This is a crop of a whole-slide image: an H&E-stained breast-cancer sentinel lymph node section at roughly 20× magnification (the crop spans about 0.26 mm).
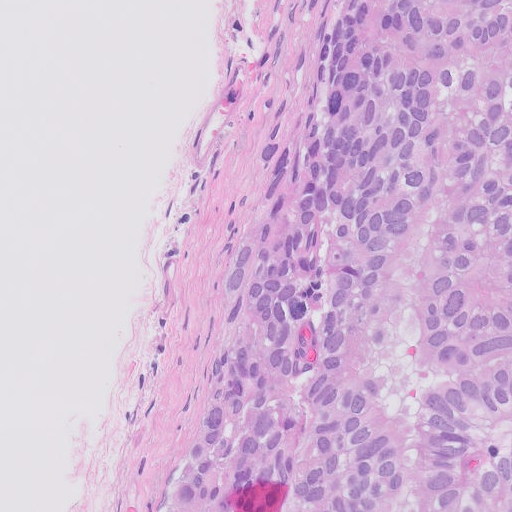
The outlined metastatic tumour's edge, as a closed clockwise path of 8 points: (325, 0), (511, 0), (511, 511), (157, 511), (222, 332), (242, 230), (268, 200), (261, 120).
About 55% of the image area is annotated as tumour.